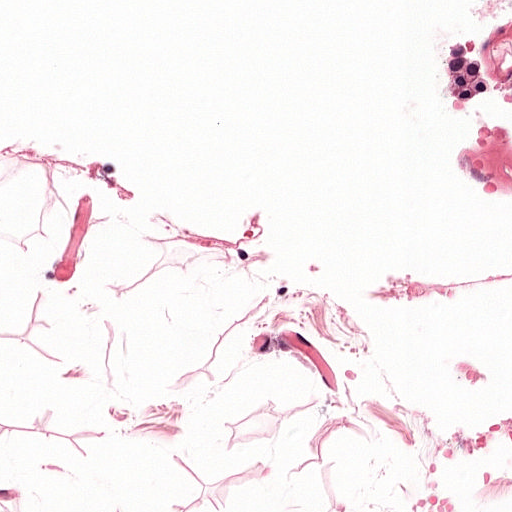
Lymph node section stained with H&E, from a whole-slide image of a breast-cancer sentinel node. Magnification about 20×, about 0.25 mm across the frame.
Metastatic tumour outline, simplified to 11 points and listed clockwise in crop pixels (x, y): (458, 41), (477, 52), (490, 78), (494, 92), (488, 104), (477, 114), (462, 115), (450, 106), (440, 95), (441, 80), (447, 52).
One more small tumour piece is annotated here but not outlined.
The annotated tumour makes up under 5% of the crop.